Question: 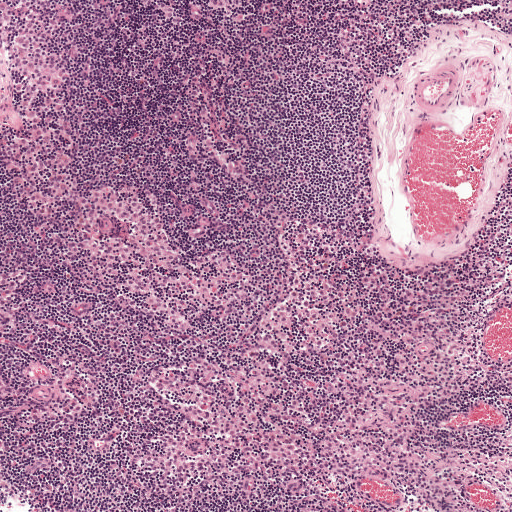
Which magnification is this H&E lymph node field most likely shown at?

Choices:
 (A) about 2.5×
 (B) about 40×
 (C) about 10×
 (D) about 5×
 (E) about 20×

Answer: (D) about 5×
This is a crop of a whole-slide image: an H&E-stained breast-cancer sentinel lymph node section at roughly 5× magnification (the crop spans about 1 mm).